Image:
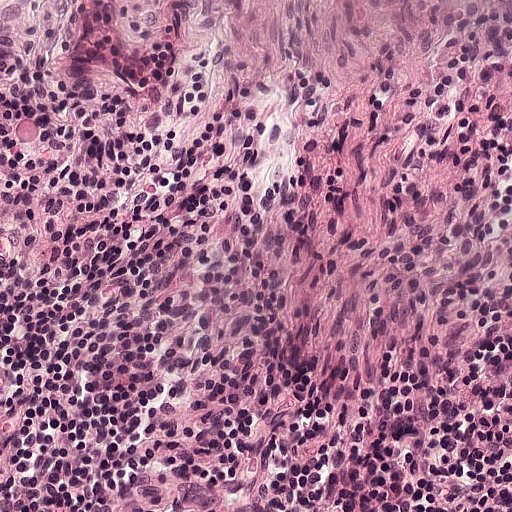
H&E-stained section of a sentinel lymph node (breast cancer), from a whole-slide image, viewed at about 20×: the field is about 0.25 mm across.
Question:
Is any metastatic breast cancer visible in this crop?
Answer:
No, this field holds no outlined metastasis.